Lymph node section stained with H&E, from a whole-slide image of a breast-cancer sentinel node. Magnification about 5×, about 1 mm across the frame.
Question: 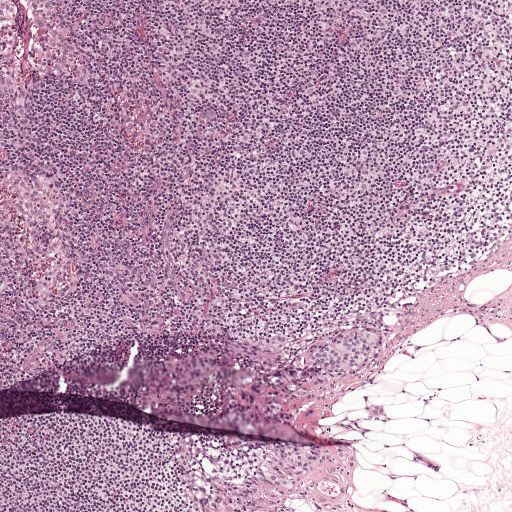
What fraction of the image area is metastatic tumour?

Choices:
 (A) none: no tumour is outlined
 (B) about 5% or less
 (C) about 50% or more
 (D) about 10% to 20%
 (E) about 25% to 45%

Answer: (B) about 5% or less
About 5% of the field is tumour.
Boundaries of five metastatic tumour regions, simplified and listed clockwise, largest first: region 1: (285, 335), (283, 362), (266, 366), (248, 357), (232, 361), (210, 373), (188, 412), (143, 410), (132, 403), (137, 380), (153, 365), (212, 342); region 2: (366, 326), (378, 331), (374, 359), (367, 368), (324, 394), (295, 401), (284, 397), (280, 384), (286, 370), (313, 340), (353, 328); region 3: (287, 440), (304, 440), (349, 451), (346, 464), (331, 460), (293, 496), (269, 491), (252, 475); region 4: (374, 401), (390, 407), (387, 422), (372, 420), (367, 412); region 5: (272, 401), (285, 404), (285, 412), (275, 416), (265, 417), (260, 413), (262, 404).